Question: 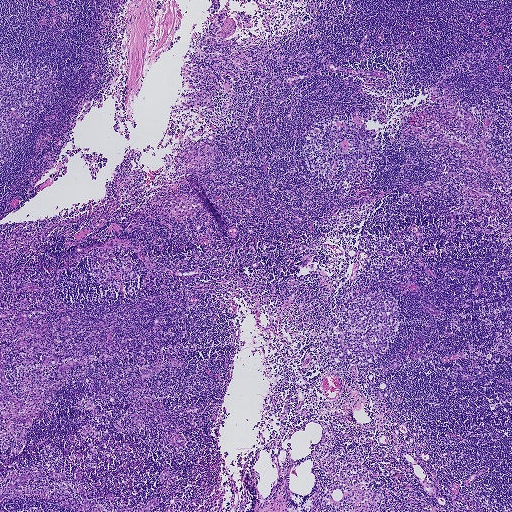
H&E-stained section of a sentinel lymph node (breast cancer), from a whole-slide image, viewed at about 2.5×: the field is about 1.9 mm across.
Estimate the proportion of this field that is metastatic tumour.

Choices:
 (A) none: no tumour is outlined
 (B) about 25% to 45%
 (C) about 50% or more
 (D) about 5% or less
 (E) about 10% to 20%

Answer: (A) none: no tumour is outlined
No metastatic tumour is outlined in this field.